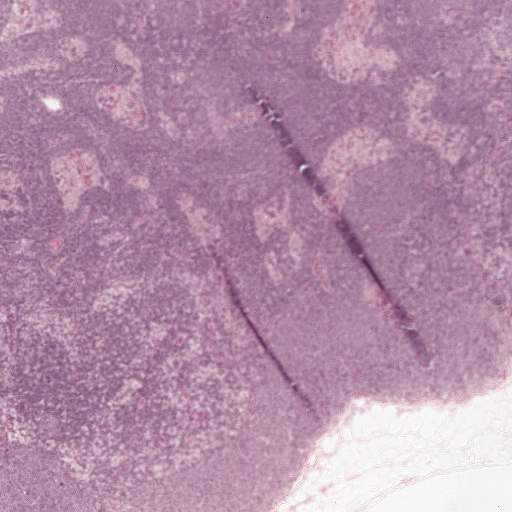
H&E-stained section of a sentinel lymph node (breast cancer), from a whole-slide image, viewed at about 2.5×: the field is about 2.0 mm across.